Question: 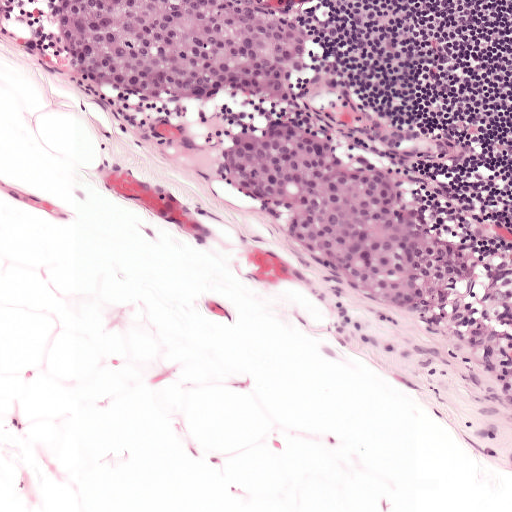
Which magnification is this H&E lymph node field most likely shown at?

Choices:
 (A) about 10×
 (B) about 5×
 (C) about 20×
 (D) about 40×
 (E) about 2.5×

Answer: (A) about 10×
A 0.5-mm field of an H&E-stained sentinel lymph node from a breast-cancer patient (whole-slide image), shown at about 10×.
Three metastatic tumour regions, each outlined as a closed clockwise path in crop pixels (x, y), largest first: region 1: (292, 118), (342, 138), (410, 184), (471, 240), (481, 263), (470, 286), (429, 318), (404, 314), (312, 268), (219, 176), (218, 151), (236, 134); region 2: (58, 0), (285, 0), (305, 44), (290, 92), (244, 114), (115, 95), (74, 65); region 3: (511, 362), (511, 425), (506, 422), (498, 398), (502, 371).
About 20% of this field is tumour.